Question: 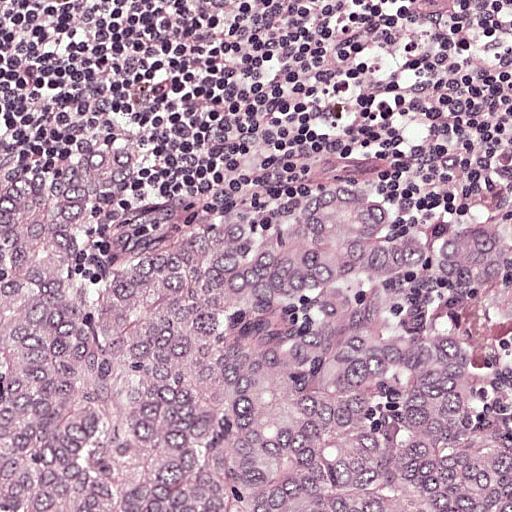
H&E-stained section of a sentinel lymph node (breast cancer), from a whole-slide image, viewed at about 20×: the field is about 0.25 mm across.
About how much of this crop is taken up by metastatic carcinoma?

Choices:
 (A) about 25% to 45%
 (B) none: no tumour is outlined
 (C) about 50% or more
 (D) about 5% or less
 (E) about 10% to 20%

Answer: (C) about 50% or more
About 60% of the field is tumour.
Metastatic tumour outline, simplified to 13 points and listed clockwise in crop pixels (x, y): (112, 122), (148, 146), (130, 184), (70, 245), (88, 284), (236, 201), (319, 180), (409, 210), (511, 223), (511, 511), (0, 511), (0, 175), (31, 154).